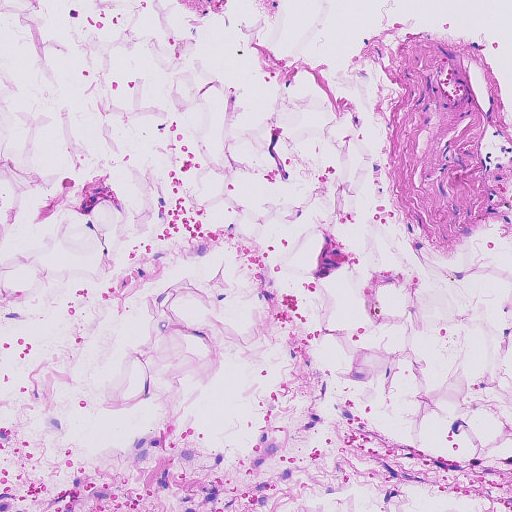
Lymph node section stained with H&E, from a whole-slide image of a breast-cancer sentinel node. Magnification about 10×, about 0.46 mm across the frame.